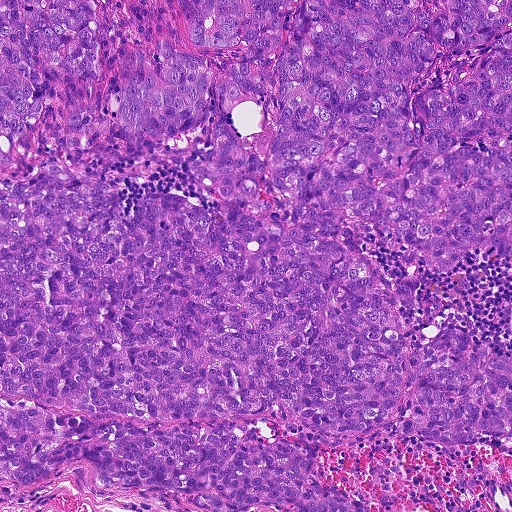
Lymph node section stained with H&E, from a whole-slide image of a breast-cancer sentinel node. Magnification about 10×, about 0.46 mm across the frame.
One metastatic tumour region; its boundary, reduced to 22 corners and listed clockwise: (0, 0), (511, 0), (511, 239), (433, 273), (352, 219), (419, 281), (405, 341), (511, 361), (511, 440), (400, 433), (410, 393), (356, 436), (274, 400), (38, 404), (92, 422), (127, 420), (148, 431), (256, 425), (365, 511), (201, 511), (84, 459), (18, 485).
The annotated tumour makes up about 85% of the crop.